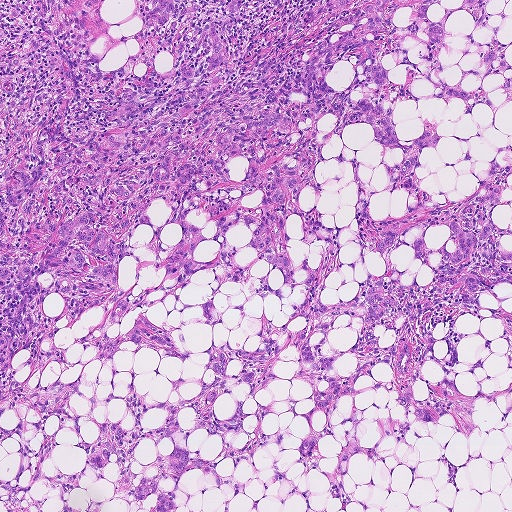
A 0.93-mm field of an H&E-stained sentinel lymph node from a breast-cancer patient (whole-slide image), shown at about 5×.
Outlines of two tumour regions, largest first (closed clockwise paths, crop pixels): region 1: (0, 0), (511, 0), (511, 282), (406, 377), (336, 358), (374, 458), (338, 468), (346, 396), (300, 455), (306, 292), (262, 302), (248, 226), (213, 325), (201, 307), (221, 264), (169, 278), (158, 200), (133, 232), (118, 282), (164, 296), (105, 332), (186, 361), (59, 328), (28, 384), (77, 379), (92, 442), (131, 370), (186, 401), (289, 322), (282, 446), (191, 407), (138, 444), (135, 486), (178, 444), (244, 484), (0, 511); region 2: (498, 308), (505, 309), (511, 314), (511, 367), (509, 369), (506, 362), (505, 339), (502, 324), (497, 319), (490, 319), (491, 311).
About 75% of this field is tumour.